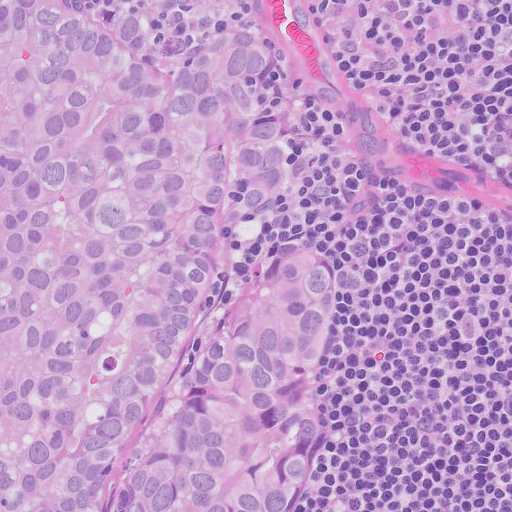
H&E-stained section of a sentinel lymph node (breast cancer), from a whole-slide image, viewed at about 20×: the field is about 0.26 mm across.
Tumour region outline (a closed clockwise path, crop pixels): (0, 0), (182, 0), (285, 36), (298, 146), (336, 250), (341, 329), (307, 490), (338, 511), (0, 511).
Tumour covers about 60% of the frame.